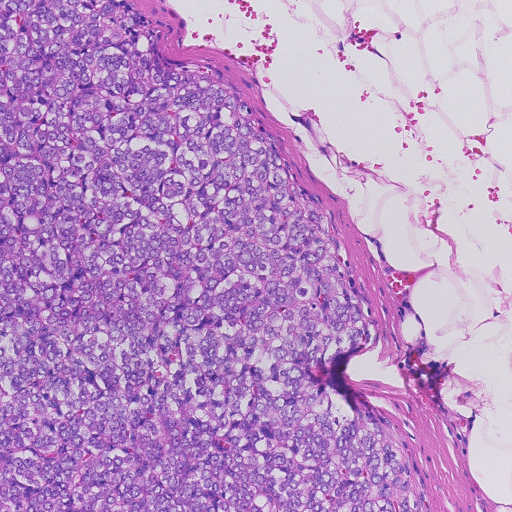
A 0.46-mm field of an H&E-stained sentinel lymph node from a breast-cancer patient (whole-slide image), shown at about 10×.
Metastatic tumour outline, simplified to 15 points and listed clockwise in crop pixels (x, y): (0, 0), (118, 0), (146, 23), (166, 64), (194, 64), (246, 100), (280, 160), (335, 218), (376, 322), (378, 337), (340, 360), (333, 387), (400, 430), (430, 511), (0, 511).
Tumour covers about 60% of the frame.